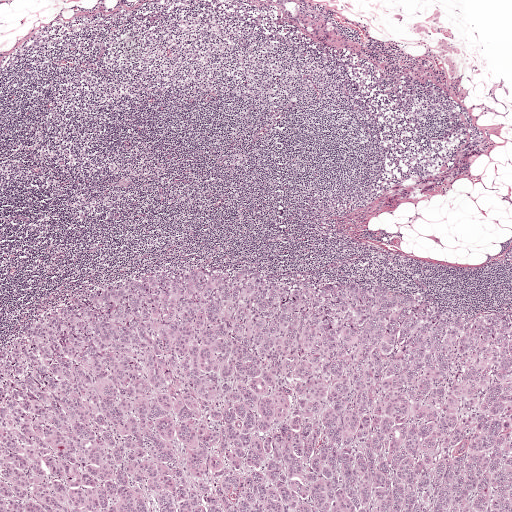
This is a crop of a whole-slide image: an H&E-stained breast-cancer sentinel lymph node section at roughly 2.5× magnification (the crop spans about 2.0 mm).
Question: Where is the metastatic tumour in this field? Give each region's outline as (x, y) pixel points.
Answer: One metastatic tumour region; its boundary, reduced to 6 corners and listed clockwise: (197, 267), (511, 314), (511, 511), (0, 511), (0, 342), (78, 297).
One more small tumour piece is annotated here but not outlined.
About 45% of the image area is annotated as tumour.